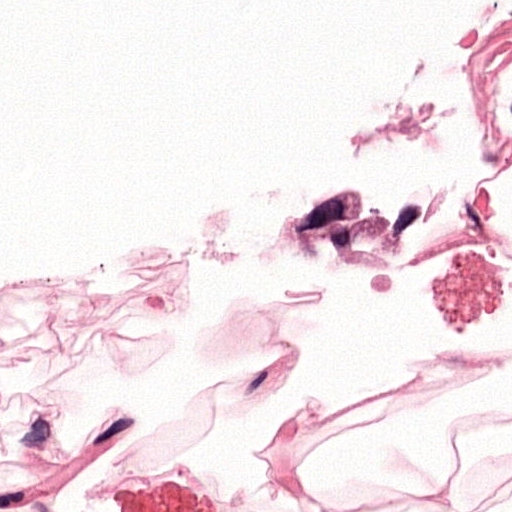
A 0.12-mm field of an H&E-stained sentinel lymph node from a breast-cancer patient (whole-slide image), shown at about 40×.
The outlined metastatic tumour's edge, as a closed clockwise path of 13 points: (344, 185), (369, 188), (378, 211), (423, 201), (423, 229), (395, 252), (378, 251), (356, 240), (352, 265), (318, 248), (295, 262), (280, 225), (312, 199).
About 5% of the image area is annotated as tumour.